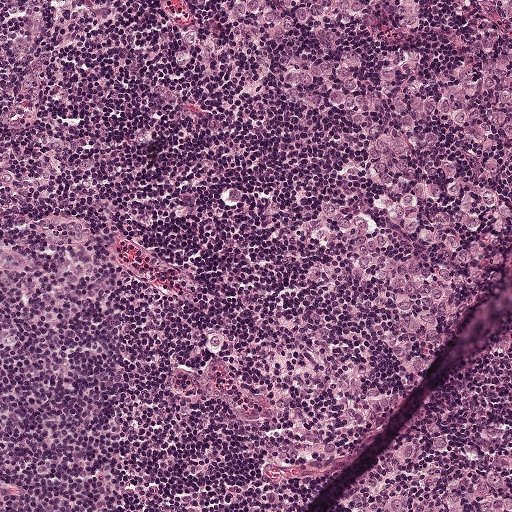
Lymph node section stained with H&E, from a whole-slide image of a breast-cancer sentinel node. Magnification about 10×, about 0.5 mm across the frame.
Metastatic tumour is annotated in this field.
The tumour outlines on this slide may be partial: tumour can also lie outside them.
Boundaries of two metastatic tumour regions, simplified and listed clockwise, largest first: region 1: (511, 0), (511, 253), (419, 372), (444, 378), (511, 331), (511, 343), (468, 376), (439, 380), (397, 378), (351, 343), (322, 282), (284, 240), (288, 218), (335, 188), (350, 166), (268, 122), (228, 66), (206, 4); region 2: (511, 428), (511, 511), (440, 511), (442, 492), (448, 480), (465, 461).
About 30% of the image area is annotated as tumour.